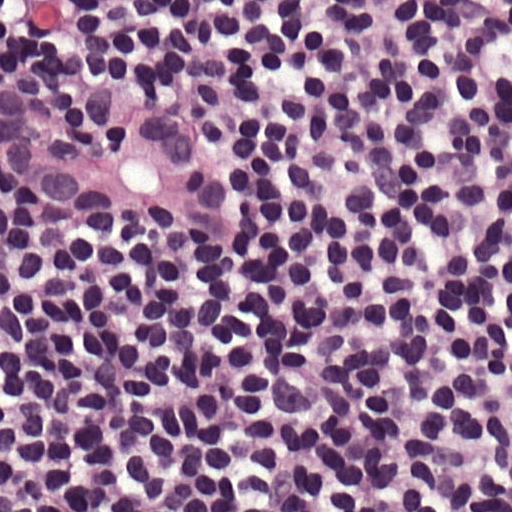
This is a crop of a whole-slide image: an H&E-stained breast-cancer sentinel lymph node section at roughly 40× magnification (the crop spans about 0.12 mm).
Question: Which parts of this field are metastatic tumour? Answer with the outline of each region, in pixels.
Answer: Tumour region outline (a closed clockwise path, crop pixels): (0, 68), (86, 70), (165, 93), (206, 113), (244, 145), (260, 178), (262, 218), (250, 259), (212, 269), (139, 242), (101, 242), (65, 224), (0, 167).
The annotated tumour makes up about 15% of the crop.